Image:
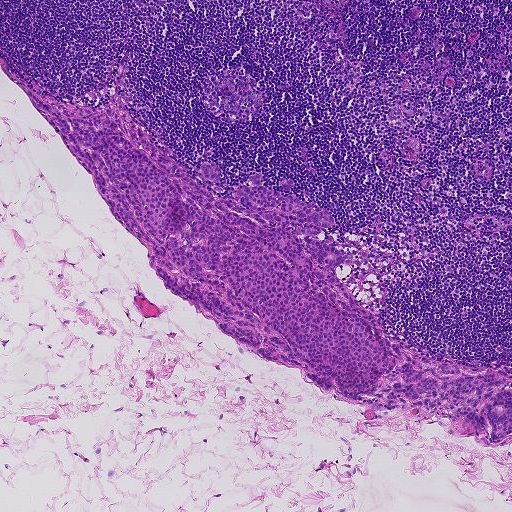
H&E-stained section of a sentinel lymph node (breast cancer), from a whole-slide image, viewed at about 5×: the field is about 0.93 mm across.
Question:
Where is the metastatic tumour in this field?
Answer:
Metastatic tumour outline, simplified to 20 points and listed clockwise in crop pixels (x, y): (1, 66), (117, 109), (199, 183), (217, 164), (200, 184), (215, 198), (259, 171), (281, 194), (291, 179), (284, 195), (331, 211), (335, 273), (386, 332), (511, 370), (511, 434), (490, 442), (447, 410), (324, 394), (238, 347), (170, 293).
The annotated tumour makes up about 20% of the crop.